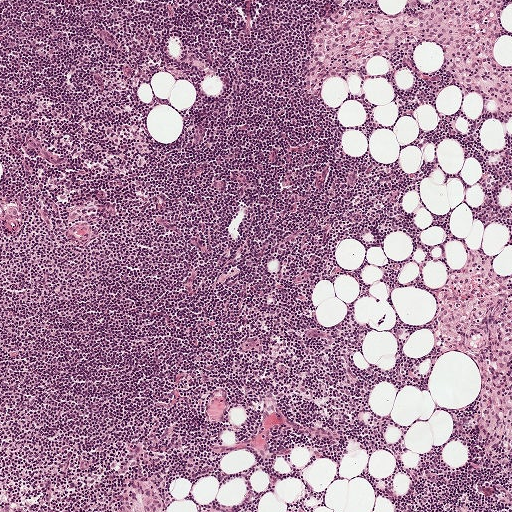
Lymph node section stained with H&E, from a whole-slide image of a breast-cancer sentinel node. Magnification about 5×, about 1 mm across the frame.